Question: 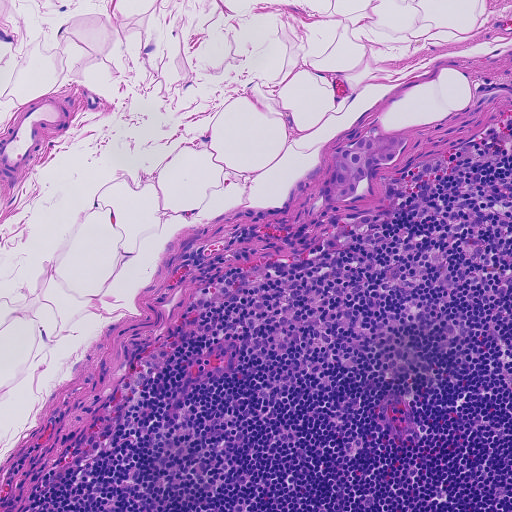
Lymph node section stained with H&E, from a whole-slide image of a breast-cancer sentinel node. Magnification about 10×, about 0.46 mm across the frame.
About how much of this crop is taken up by metastatic carcinoma?

Choices:
 (A) none: no tumour is outlined
 (B) about 10% to 20%
 (C) about 50% or more
 (D) about 25% to 45%
 (E) about 5% or less

Answer: (E) about 5% or less
Under 5% of the field is tumour.
The outlined metastatic tumour's edge, as a closed clockwise path of 17 points: (384, 132), (410, 136), (408, 146), (400, 150), (397, 160), (390, 165), (381, 165), (372, 171), (354, 196), (330, 204), (321, 202), (318, 197), (317, 187), (329, 162), (330, 148), (356, 142), (362, 136).